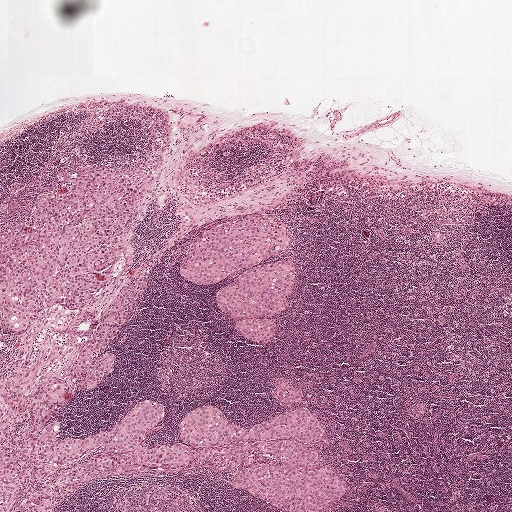
This is a crop of a whole-slide image: an H&E-stained breast-cancer sentinel lymph node section at roughly 2.5× magnification (the crop spans about 2.0 mm).
Outlines of the eight largest metastatic tumour regions, each a closed clockwise path in crop pixels (x, y), largest first: region 1: (103, 161), (132, 175), (140, 189), (140, 208), (106, 264), (106, 278), (98, 293), (73, 308), (51, 305), (20, 333), (7, 329), (0, 318), (0, 229), (31, 215), (31, 201), (38, 192), (58, 185), (60, 167), (76, 175), (88, 165); region 2: (196, 405), (219, 406), (230, 422), (251, 428), (301, 406), (316, 414), (328, 434), (323, 442), (308, 446), (319, 460), (334, 468), (347, 491), (326, 511), (289, 511), (231, 484), (233, 472), (207, 463), (98, 470), (97, 453), (127, 453), (140, 445), (181, 440), (181, 417); region 3: (259, 212), (278, 215), (282, 218), (289, 236), (288, 248), (240, 268), (219, 282), (197, 283), (180, 274), (188, 243), (197, 234), (215, 224); region 4: (144, 399), (163, 403), (162, 420), (155, 428), (147, 430), (145, 438), (136, 445), (127, 450), (116, 451), (108, 448), (104, 443), (69, 464), (53, 465), (36, 461), (31, 456), (28, 444), (38, 428), (49, 421), (58, 420), (56, 437), (70, 438), (104, 429), (127, 408); region 5: (139, 271), (146, 271), (149, 274), (149, 281), (133, 311), (101, 351), (111, 350), (114, 353), (112, 368), (96, 383), (82, 389), (78, 385), (81, 375), (68, 372), (71, 364), (81, 343), (88, 337), (102, 306), (118, 284); region 6: (280, 258), (288, 258), (293, 262), (293, 286), (285, 308), (278, 314), (246, 316), (227, 314), (219, 308), (213, 299), (215, 291), (236, 278), (240, 272), (262, 262); region 7: (254, 317), (268, 319), (275, 323), (274, 333), (268, 343), (258, 344), (236, 331), (233, 324), (238, 320); region 8: (87, 461), (92, 463), (92, 468), (89, 474), (70, 481), (74, 483), (76, 487), (65, 495), (56, 495), (52, 493), (53, 484), (66, 481), (61, 481), (59, 478), (74, 466).
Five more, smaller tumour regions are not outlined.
About 20% of this field is tumour.